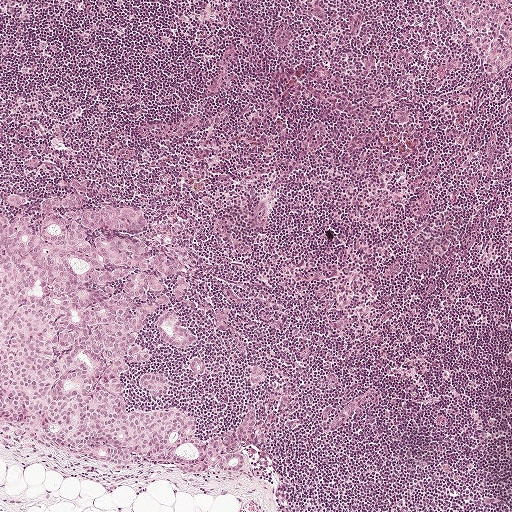
Lymph node section stained with H&E, from a whole-slide image of a breast-cancer sentinel node. Magnification about 5×, about 1 mm across the frame.
Two metastatic tumour regions, each outlined as a closed clockwise path in crop pixels (x, y), largest first: region 1: (75, 192), (139, 208), (151, 224), (143, 237), (184, 265), (192, 289), (176, 312), (198, 347), (160, 340), (153, 312), (140, 335), (150, 358), (122, 379), (125, 405), (182, 407), (208, 438), (244, 420), (250, 401), (262, 430), (247, 470), (122, 467), (1, 438), (0, 193); region 2: (153, 371), (163, 373), (168, 379), (170, 395), (166, 399), (153, 398), (143, 392), (139, 386), (142, 376).
Tumour covers about 20% of the frame.